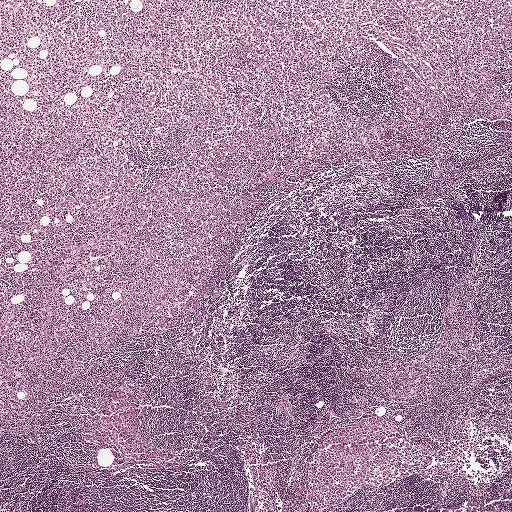
This is a crop of a whole-slide image: an H&E-stained breast-cancer sentinel lymph node section at roughly 2.5× magnification (the crop spans about 2.0 mm).
Question: Is there metastatic carcinoma in this field?
Answer: Yes.
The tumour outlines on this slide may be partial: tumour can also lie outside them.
Boundaries of six metastatic tumour regions, simplified and listed clockwise, largest first: region 1: (135, 72), (179, 76), (198, 87), (199, 100), (162, 147), (127, 154), (143, 172), (125, 210), (85, 238), (73, 215), (46, 214), (44, 200), (37, 198), (28, 206), (28, 219), (18, 236), (0, 246), (0, 134), (39, 110), (82, 101), (102, 82); region 2: (511, 0), (511, 77), (498, 80), (484, 93), (465, 100), (456, 100), (443, 86), (431, 82), (414, 64), (406, 45), (403, 24), (406, 1); region 3: (154, 256), (186, 258), (193, 264), (193, 272), (161, 312), (118, 335), (85, 363), (58, 377), (63, 359), (81, 337), (84, 324), (97, 306), (105, 282), (117, 275), (139, 272); region 4: (242, 0), (384, 0), (371, 18), (355, 30), (347, 45), (339, 50), (326, 52), (290, 50), (274, 44); region 5: (365, 447), (397, 461), (409, 463), (411, 471), (409, 475), (388, 485), (361, 488), (335, 507), (310, 507), (304, 504), (302, 497), (305, 475), (313, 454), (321, 451); region 6: (0, 0), (37, 0), (45, 5), (46, 8), (46, 17), (41, 27), (23, 38), (16, 46), (0, 57).
The annotated tumour makes up about 20% of the crop.